Image:
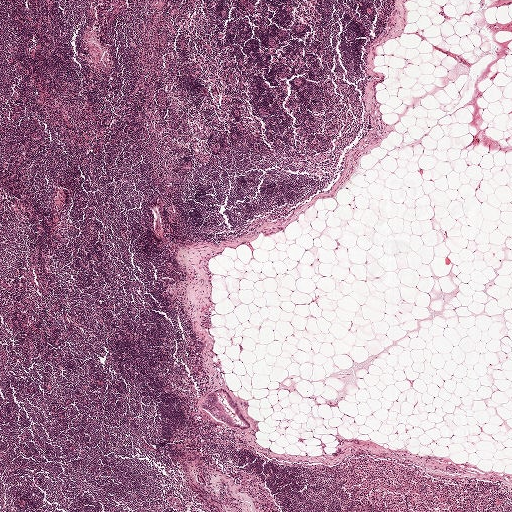
Lymph node section stained with H&E, from a whole-slide image of a breast-cancer sentinel node. Magnification about 2.5×, about 2.0 mm across the frame.
Question:
Which parts of this field are metastatic tumour?
Answer:
One metastatic tumour region; its boundary, reduced to 11 corners and listed clockwise: (222, 388), (222, 393), (218, 396), (222, 410), (226, 416), (226, 422), (218, 422), (215, 417), (200, 407), (202, 401), (212, 392).
Under 5% of the image area is annotated as tumour.